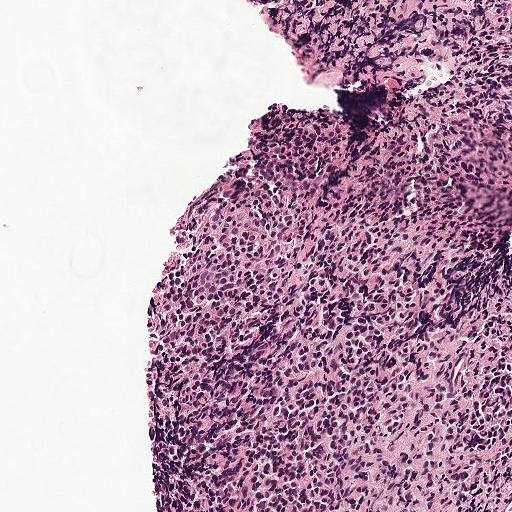
A 0.5-mm field of an H&E-stained sentinel lymph node from a breast-cancer patient (whole-slide image), shown at about 10×.
Question: Where is the metastatic tumour in this field?
Answer: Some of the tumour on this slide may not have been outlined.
Tumour region outline (a closed clockwise path, crop pixels): (511, 0), (511, 511), (142, 511), (161, 344), (203, 229), (269, 132), (332, 122), (284, 29), (256, 1).
About 60% of the image area is annotated as tumour.